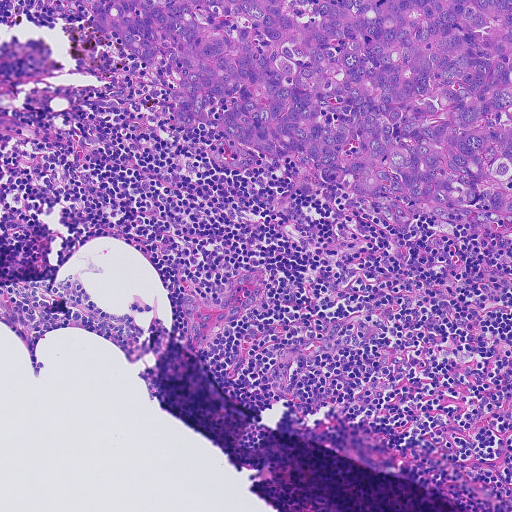
Lymph node section stained with H&E, from a whole-slide image of a breast-cancer sentinel node. Magnification about 10×, about 0.46 mm across the frame.
Question: Describe where the metastatic carcinoma lies in this crop.
Answer: Tumour region outline (a closed clockwise path, crop pixels): (78, 0), (511, 0), (511, 221), (462, 223), (427, 209), (393, 220), (327, 184), (302, 156), (278, 162), (198, 122), (176, 125), (175, 59), (138, 58), (98, 32).
About 25% of this field is tumour.